Image:
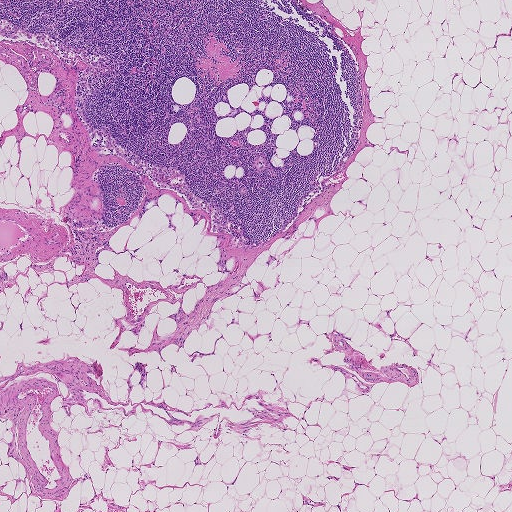
Lymph node section stained with H&E, from a whole-slide image of a breast-cancer sentinel node. Magnification about 2.5×, about 1.9 mm across the frame.
Question:
Does this lymph node field contain metastatic tumour?
Answer:
No, this field holds no outlined metastasis.